Image:
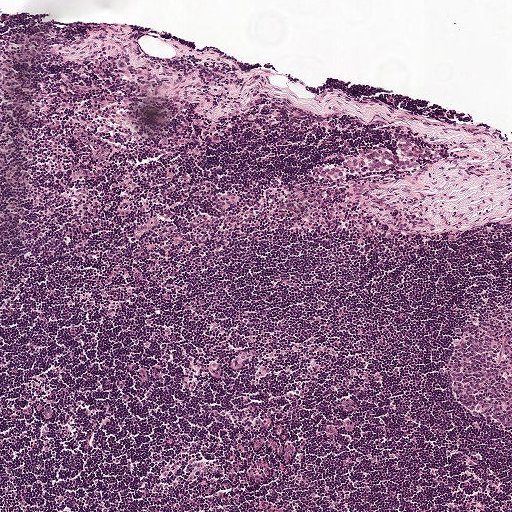
Lymph node section stained with H&E, from a whole-slide image of a breast-cancer sentinel node. Magnification about 5×, about 1 mm across the frame.
Question:
Where is the metastatic tumour in this field? Give each region's outline as (x, y) pixel points.
Answer:
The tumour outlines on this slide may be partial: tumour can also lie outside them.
Tumour region outline (a closed clockwise path, crop pixels): (410, 142), (433, 155), (421, 158), (421, 165), (416, 169), (390, 166), (366, 174), (348, 174), (340, 179), (330, 176), (318, 176), (314, 170), (319, 164), (339, 163), (360, 148), (384, 147), (396, 152), (398, 151), (396, 143).
The annotated tumour makes up under 5% of the crop.